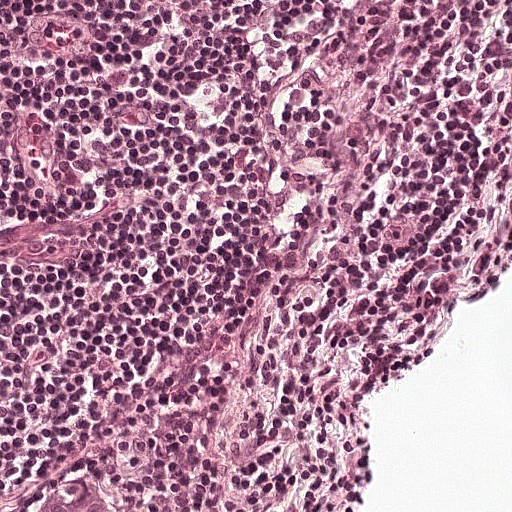
Lymph node section stained with H&E, from a whole-slide image of a breast-cancer sentinel node. Magnification about 20×, about 0.25 mm across the frame.
Tumour region outline (a closed clockwise path, crop pixels): (132, 484), (132, 486), (138, 490), (147, 490), (152, 492), (156, 498), (161, 501), (167, 501), (170, 506), (176, 506), (177, 511), (36, 511), (44, 490).
Under 5% of the image area is annotated as tumour.